Image:
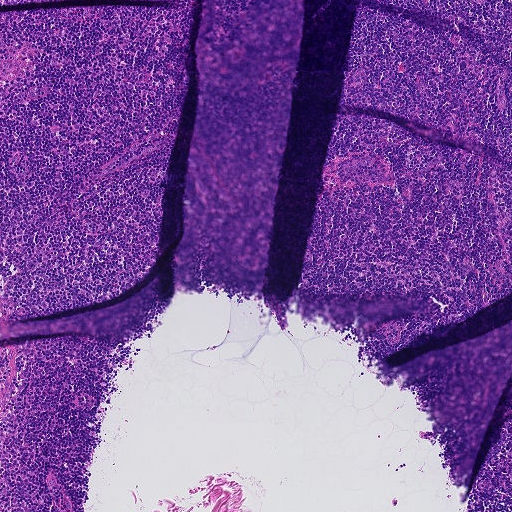
H&E-stained section of a sentinel lymph node (breast cancer), from a whole-slide image, viewed at about 5×: the field is about 0.93 mm across.
Question:
Is there metastatic carcinoma in this field?
Answer:
No. No metastatic tumour is outlined in this field.